Image:
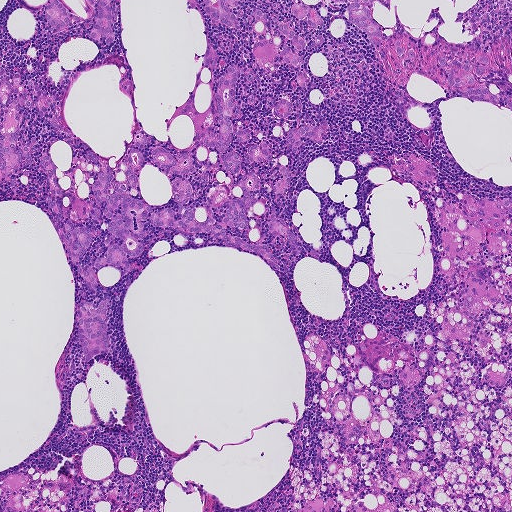
This is a crop of a whole-slide image: an H&E-stained breast-cancer sentinel lymph node section at roughly 5× magnification (the crop spans about 0.93 mm).
Question:
Is there metastatic carcinoma in this field?
Answer:
Yes.
Eight metastatic tumour regions, each outlined as a closed clockwise path in crop pixels (x, y), largest first: region 1: (440, 53), (452, 57), (465, 58), (476, 63), (477, 54), (488, 56), (490, 62), (488, 71), (478, 80), (482, 85), (488, 86), (488, 90), (494, 93), (511, 92), (511, 110), (462, 96), (446, 86), (435, 56); region 2: (258, 8), (266, 14), (281, 19), (288, 26), (302, 36), (308, 44), (307, 49), (301, 51), (290, 44), (301, 55), (303, 60), (300, 71), (308, 77), (308, 83), (305, 86), (300, 86), (296, 84), (294, 68), (285, 63), (282, 59), (281, 49), (284, 39), (266, 21), (256, 20), (255, 10); region 3: (328, 0), (374, 0), (370, 8), (370, 13), (382, 30), (383, 40), (382, 45), (377, 47), (372, 46), (363, 28), (348, 22), (350, 2), (336, 4), (330, 4); region 4: (325, 122), (327, 126), (321, 146), (304, 137), (300, 140), (300, 150), (296, 153), (291, 153), (287, 150), (285, 140), (289, 130); region 5: (203, 0), (241, 0), (239, 5), (229, 6), (240, 26), (238, 29), (222, 25), (209, 16), (203, 6); region 6: (51, 0), (59, 0), (68, 10), (70, 14), (69, 24), (63, 31), (58, 31), (48, 26), (44, 18), (44, 9); region 7: (294, 3), (300, 3), (315, 9), (323, 22), (320, 26), (305, 25), (294, 15), (290, 6); region 8: (284, 99), (289, 101), (291, 106), (291, 110), (288, 115), (284, 118), (279, 118), (274, 115), (273, 110), (274, 105), (277, 100).
One more annotated tumour region covers about 10% of the frame and lies mostly in its top left.
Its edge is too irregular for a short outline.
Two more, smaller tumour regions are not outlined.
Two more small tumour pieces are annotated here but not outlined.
Tumour covers about 10% of the frame.